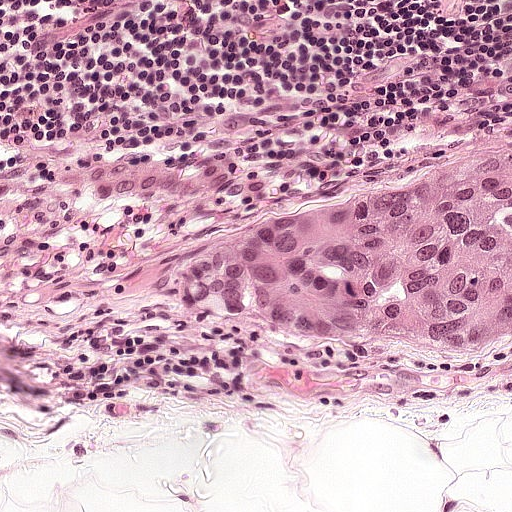
This is a crop of a whole-slide image: an H&E-stained breast-cancer sentinel lymph node section at roughly 20× magnification (the crop spans about 0.25 mm).
One metastatic tumour region; its boundary, reduced to 9 corners and listed clockwise: (511, 138), (511, 372), (501, 378), (424, 385), (316, 365), (266, 344), (190, 286), (182, 252), (210, 218).
About 25% of the image area is annotated as tumour.